Image:
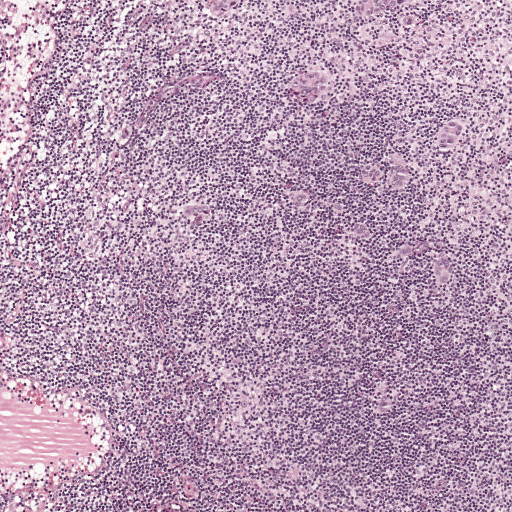
H&E-stained section of a sentinel lymph node (breast cancer), from a whole-slide image, viewed at about 5×: the field is about 1 mm across.
Question:
Show where the tumour is in this image.
Answer:
Outlines of the eight largest metastatic tumour regions, each a closed clockwise path in crop pixels (x, y), largest first: region 1: (371, 160), (410, 166), (417, 177), (411, 190), (400, 195), (388, 195), (377, 193), (366, 187), (356, 178), (358, 164); region 2: (299, 66), (311, 67), (323, 70), (333, 77), (332, 90), (322, 99), (310, 103), (294, 102), (284, 98), (278, 83), (283, 71); region 3: (458, 112), (469, 116), (472, 128), (470, 139), (461, 152), (447, 158), (434, 157), (431, 144), (432, 130), (441, 119); region 4: (344, 0), (417, 0), (368, 20), (355, 20), (342, 16), (339, 4); region 5: (452, 255), (456, 276), (452, 290), (440, 292), (430, 283), (430, 269), (436, 256); region 6: (195, 202), (210, 202), (223, 212), (215, 220), (188, 226), (178, 219), (183, 208); region 7: (291, 190), (305, 190), (317, 202), (310, 211), (296, 213), (285, 207), (280, 197); region 8: (356, 218), (369, 224), (378, 233), (372, 245), (360, 244), (348, 237), (346, 224).
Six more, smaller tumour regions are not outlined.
The annotated tumour makes up about 5% of the crop.